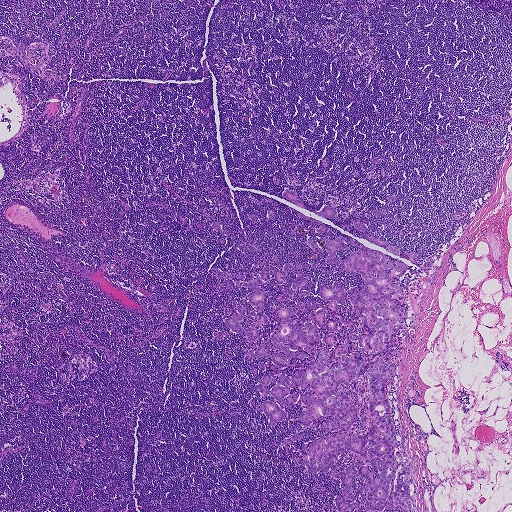
A 1.9-mm field of an H&E-stained sentinel lymph node from a breast-cancer patient (whole-slide image), shown at about 2.5×.
Tumour region outline (a closed clockwise path, crop pixels): (286, 188), (333, 207), (349, 240), (357, 219), (420, 254), (398, 278), (384, 387), (414, 510), (337, 511), (330, 476), (354, 452), (318, 475), (302, 454), (345, 430), (321, 429), (334, 414), (286, 450), (301, 398), (273, 427), (256, 408), (282, 407), (280, 372), (255, 390), (268, 359), (244, 362), (278, 299), (246, 342), (224, 318), (253, 310), (253, 289), (211, 270), (245, 275), (246, 282), (298, 261), (298, 300), (327, 309), (320, 285), (364, 286), (302, 242), (336, 237).
The annotated tumour makes up about 10% of the crop.